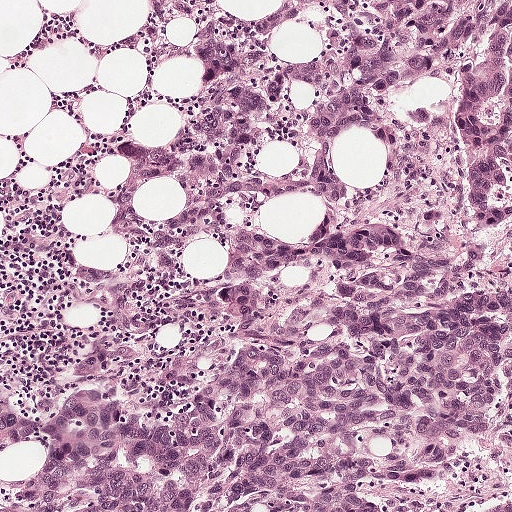
H&E-stained section of a sentinel lymph node (breast cancer), from a whole-slide image, viewed at about 10×: the field is about 0.5 mm across.
This field holds annotated metastatic tumour.
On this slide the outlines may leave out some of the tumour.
Metastatic tumour outline, simplified to 23 points and listed clockwise in crop pixels (x, y): (409, 0), (511, 0), (511, 511), (0, 511), (50, 445), (0, 445), (0, 377), (16, 373), (68, 406), (112, 380), (176, 414), (200, 408), (220, 377), (207, 274), (235, 212), (292, 228), (455, 234), (457, 182), (431, 81), (404, 87), (352, 136), (299, 134), (318, 70).
About 50% of the image area is annotated as tumour.